A 0.5-mm field of an H&E-stained sentinel lymph node from a breast-cancer patient (whole-slide image), shown at about 10×.
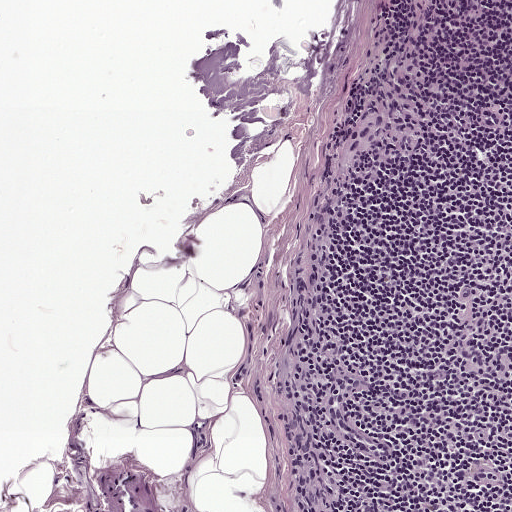
Tumour region outline (a closed clockwise path, crop pixels): (409, 57), (410, 61), (426, 66), (430, 80), (415, 151), (405, 162), (394, 154), (388, 135), (366, 155), (331, 165), (346, 121), (396, 62).
Under 5% of this field is tumour.